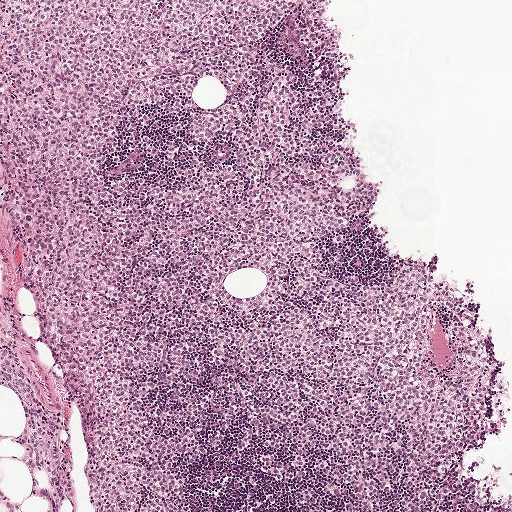
Lymph node section stained with H&E, from a whole-slide image of a breast-cancer sentinel node. Magnification about 5×, about 1 mm across the frame.
This field holds annotated metastatic tumour.
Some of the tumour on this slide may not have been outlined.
Boundaries of two metastatic tumour regions, simplified and listed clockwise, largest first: region 1: (0, 0), (323, 0), (324, 75), (376, 210), (375, 266), (486, 319), (505, 340), (504, 433), (470, 452), (469, 486), (511, 495), (511, 511), (102, 511), (96, 438), (40, 303), (0, 157); region 2: (0, 302), (69, 424), (79, 511), (0, 511).
The annotated tumour makes up about 75% of the crop.